This is a crop of a whole-slide image: an H&E-stained breast-cancer sentinel lymph node section at roughly 5× magnification (the crop spans about 0.93 mm).
Image:
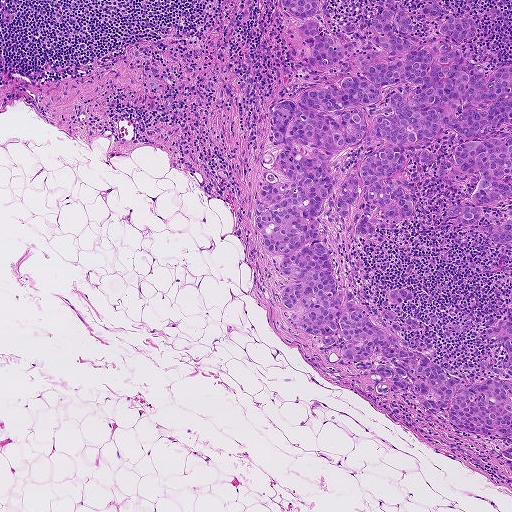
Question:
Is there metastatic carcinoma in this field?
Answer:
Yes.
Boundaries of four metastatic tumour regions, simplified and listed clockwise, largest first: region 1: (280, 0), (343, 33), (395, 0), (420, 44), (435, 2), (485, 78), (511, 63), (511, 128), (484, 137), (511, 135), (511, 199), (447, 214), (479, 179), (438, 175), (454, 132), (404, 167), (407, 220), (358, 239), (360, 192), (335, 215), (366, 143), (334, 155), (316, 218), (374, 320), (406, 287), (391, 310), (427, 324), (403, 342), (511, 380), (511, 440), (377, 395), (285, 317), (254, 224), (270, 116), (365, 79), (352, 58), (303, 65); region 2: (511, 277), (511, 372), (510, 372), (507, 360), (505, 349), (496, 341), (485, 338), (481, 330), (490, 322), (501, 318), (507, 308), (508, 285); region 3: (511, 218), (511, 243), (494, 246), (478, 230), (481, 226), (504, 222); region 4: (511, 446), (511, 471), (500, 455), (499, 449).
Tumour covers about 25% of the frame.